Image:
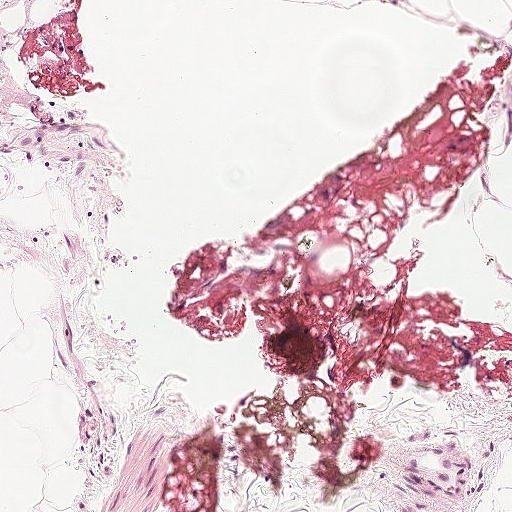
H&E-stained section of a sentinel lymph node (breast cancer), from a whole-slide image, viewed at about 10×: the field is about 0.5 mm across.
Question:
Is there metastatic carcinoma in this field?
Answer:
No, this field holds no outlined metastasis.